Question: 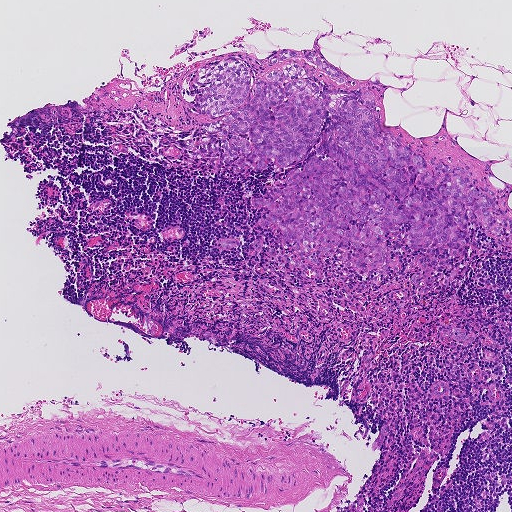
H&E-stained section of a sentinel lymph node (breast cancer), from a whole-slide image, viewed at about 5×: the field is about 0.93 mm across.
Roughly what share of this field is metastatic tumour?

Choices:
 (A) about 25% to 45%
 (B) about 5% or less
 (C) none: no tumour is outlined
 (D) about 50% or more
 (E) about 10% to 20%

Answer: (E) about 10% to 20%
Outlines of six tumour regions, largest first (closed clockwise paths, crop pixels): region 1: (231, 57), (265, 80), (293, 63), (321, 90), (372, 93), (430, 173), (503, 190), (511, 249), (480, 221), (462, 256), (411, 248), (406, 223), (385, 236), (397, 272), (311, 264), (254, 204), (303, 161), (206, 168), (184, 144), (224, 115), (190, 108), (197, 70); region 2: (284, 49), (296, 51), (313, 50), (330, 65), (349, 76), (350, 79), (356, 82), (356, 86), (352, 86), (344, 84), (340, 86), (324, 72), (306, 61), (299, 58), (295, 60), (287, 59), (270, 66), (266, 64), (267, 60); region 3: (440, 326), (452, 326), (463, 331), (465, 334), (468, 336), (471, 333), (474, 334), (475, 337), (474, 341), (466, 343), (455, 341), (448, 336), (440, 334), (437, 331), (437, 327); region 4: (416, 254), (420, 254), (424, 256), (421, 259), (420, 263), (424, 262), (427, 264), (427, 267), (421, 272), (421, 276), (415, 285), (411, 285), (409, 282), (410, 278), (418, 268), (418, 265), (414, 258); region 5: (282, 254), (286, 254), (306, 266), (306, 274), (301, 274), (302, 269), (293, 267), (285, 262), (282, 259); region 6: (234, 239), (238, 241), (240, 245), (230, 249), (225, 249), (218, 245), (218, 240).
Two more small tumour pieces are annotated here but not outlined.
About 15% of the field is tumour.